Question: 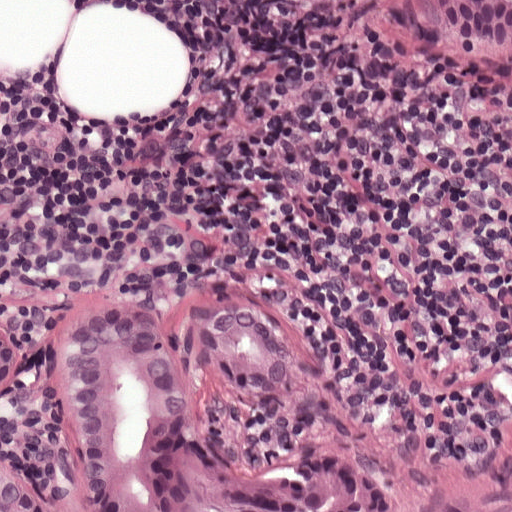
About what magnification does this crop show?

Choices:
 (A) about 10×
 (B) about 40×
 (C) about 20×
 (D) about 2.5×
 (E) about 5×

Answer: (C) about 20×
Lymph node section stained with H&E, from a whole-slide image of a breast-cancer sentinel node. Magnification about 20×, about 0.25 mm across the frame.
Boundaries of two metastatic tumour regions, simplified and listed clockwise, largest first: region 1: (95, 268), (216, 276), (484, 464), (511, 343), (511, 511), (0, 511), (0, 294); region 2: (427, 0), (511, 0), (511, 83), (422, 8).
About 35% of this field is tumour.
Question: 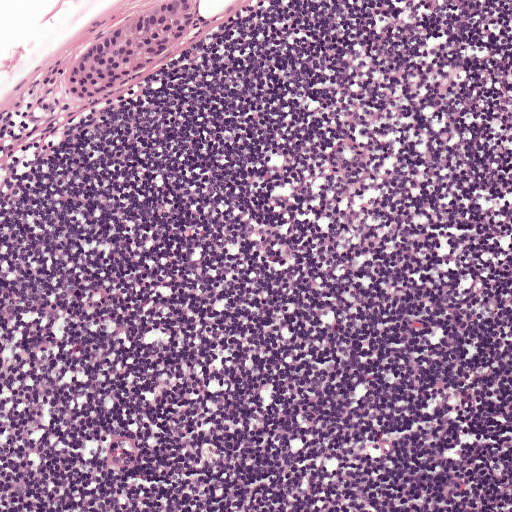
About what magnification does this crop show?

Choices:
 (A) about 2.5×
 (B) about 10×
 (C) about 20×
 (D) about 5×
 (E) about 40×

Answer: (B) about 10×
This is a crop of a whole-slide image: an H&E-stained breast-cancer sentinel lymph node section at roughly 10× magnification (the crop spans about 0.5 mm).
Tumour region outline (a closed clockwise path, crop pixels): (149, 0), (193, 0), (190, 31), (139, 73), (94, 100), (69, 96), (64, 81), (79, 57), (96, 37).
About 5% of the image area is annotated as tumour.
Question: 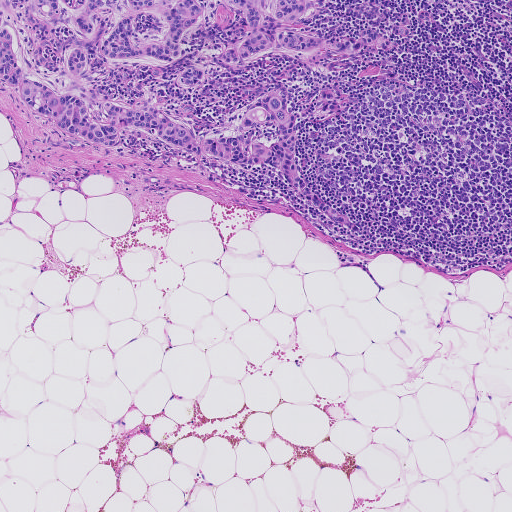
About what magnification does this crop show?

Choices:
 (A) about 5×
 (B) about 2.5×
 (C) about 40×
 (D) about 20×
 (E) about 10×

Answer: (A) about 5×
A 0.93-mm field of an H&E-stained sentinel lymph node from a breast-cancer patient (whole-slide image), shown at about 5×.
The outlined metastatic tumour's edge, as a closed clockwise path of 36 points: (0, 0), (265, 0), (274, 13), (278, 0), (312, 0), (293, 30), (326, 40), (369, 29), (391, 42), (390, 50), (353, 56), (276, 50), (236, 70), (210, 67), (194, 87), (180, 80), (195, 62), (189, 58), (95, 56), (89, 77), (118, 104), (142, 99), (207, 137), (232, 136), (246, 107), (280, 85), (296, 111), (300, 172), (359, 233), (270, 164), (246, 169), (124, 126), (119, 141), (104, 146), (66, 131), (0, 80).
The annotated tumour makes up about 15% of the crop.
Question: 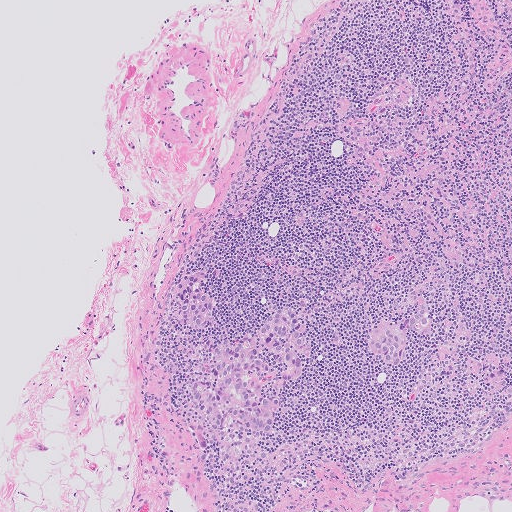
About what magnification does this crop show?

Choices:
 (A) about 40×
 (B) about 10×
 (C) about 2.5×
 (D) about 5×
 (E) about 20×

Answer: (D) about 5×
This is a crop of a whole-slide image: an H&E-stained breast-cancer sentinel lymph node section at roughly 5× magnification (the crop spans about 1.0 mm).
Boundaries of five metastatic tumour regions, simplified and listed clockwise, largest first: region 1: (278, 306), (291, 306), (302, 320), (310, 345), (297, 379), (279, 391), (266, 387), (265, 394), (278, 399), (273, 434), (261, 436), (233, 428), (217, 437), (211, 434), (204, 452), (198, 450), (190, 437), (207, 427), (190, 397), (190, 383), (210, 378), (211, 351), (220, 341), (254, 332); region 2: (196, 270), (204, 270), (207, 274), (202, 286), (213, 293), (214, 308), (212, 314), (198, 330), (192, 330), (185, 327), (175, 316), (175, 309), (168, 297), (167, 290), (177, 278), (183, 274); region 3: (398, 318), (405, 338), (401, 365), (394, 367), (388, 366), (379, 356), (367, 350), (366, 344), (372, 330), (377, 324); region 4: (428, 301), (434, 322), (430, 337), (424, 338), (412, 333), (408, 327), (408, 320), (416, 307), (420, 302); region 5: (496, 368), (503, 368), (505, 379), (487, 387), (482, 384), (484, 377), (489, 372).
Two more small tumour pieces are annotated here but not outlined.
The annotated tumour makes up about 5% of the crop.